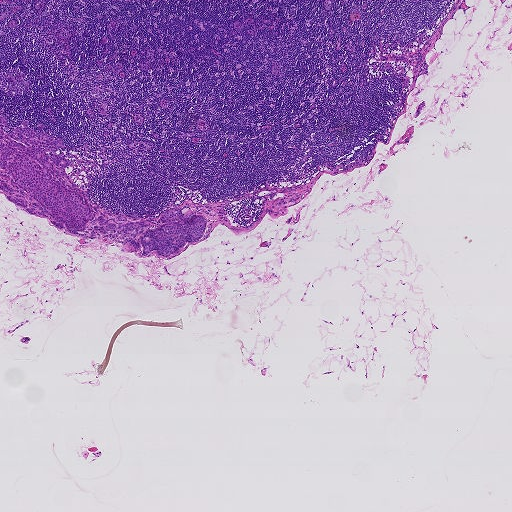
This is a crop of a whole-slide image: an H&E-stained breast-cancer sentinel lymph node section at roughly 2.5× magnification (the crop spans about 1.9 mm).
One metastatic tumour region; its boundary, reduced to 22 corners and listed clockwise: (26, 119), (27, 127), (38, 131), (43, 123), (39, 131), (62, 140), (58, 148), (70, 164), (66, 173), (103, 209), (148, 220), (189, 206), (207, 222), (200, 240), (165, 258), (155, 250), (142, 255), (120, 239), (59, 231), (2, 194), (0, 128), (10, 132).
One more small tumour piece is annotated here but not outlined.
About 5% of this field is tumour.